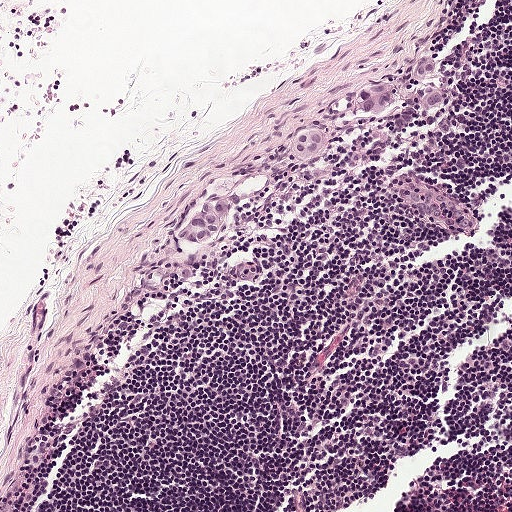
This is a crop of a whole-slide image: an H&E-stained breast-cancer sentinel lymph node section at roughly 10× magnification (the crop spans about 0.5 mm).
Boundaries of three metastatic tumour regions, simplified and listed clockwise, largest first: region 1: (432, 58), (436, 59), (442, 67), (443, 74), (430, 80), (405, 82), (401, 88), (404, 94), (413, 95), (441, 90), (447, 95), (448, 106), (437, 112), (424, 113), (400, 103), (384, 114), (368, 116), (355, 110), (354, 93), (356, 88); region 2: (239, 191), (242, 193), (243, 199), (241, 206), (234, 209), (232, 216), (226, 224), (219, 227), (214, 238), (190, 246), (180, 246), (174, 244), (174, 234), (181, 224), (193, 216), (211, 196); region 3: (320, 126), (330, 129), (331, 146), (325, 160), (312, 164), (303, 164), (296, 161), (292, 154), (294, 132), (302, 128).
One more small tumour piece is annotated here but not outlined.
Tumour covers about 5% of the frame.